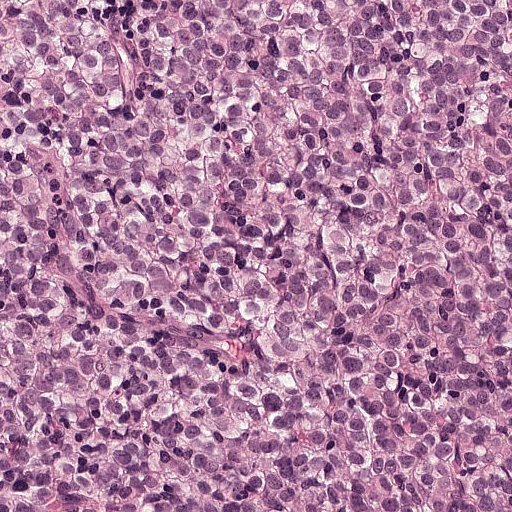
Lymph node section stained with H&E, from a whole-slide image of a breast-cancer sentinel node. Magnification about 20×, about 0.25 mm across the frame.
This field holds annotated metastatic tumour.
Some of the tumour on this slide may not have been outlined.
Metastatic tumour covers the whole field.
The annotated tumour makes up over 95% of the crop.